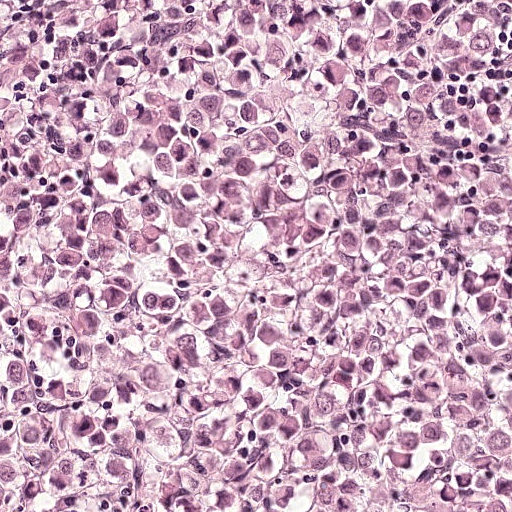
This is a crop of a whole-slide image: an H&E-stained breast-cancer sentinel lymph node section at roughly 20× magnification (the crop spans about 0.25 mm).
This field holds annotated metastatic tumour.
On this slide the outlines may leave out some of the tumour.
The outlined metastatic tumour's edge, as a closed clockwise path of 6 points: (511, 62), (511, 511), (0, 511), (0, 270), (140, 185), (374, 124).
The annotated tumour makes up about 70% of the crop.